Question: 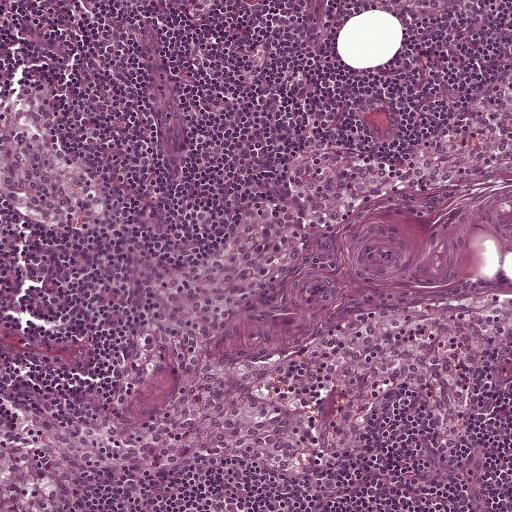
About what magnification does this crop show?

Choices:
 (A) about 2.5×
 (B) about 5×
 (C) about 20×
 (D) about 10×
 (E) about 40×

Answer: (D) about 10×
This is a crop of a whole-slide image: an H&E-stained breast-cancer sentinel lymph node section at roughly 10× magnification (the crop spans about 0.5 mm).